This is a crop of a whole-slide image: an H&E-stained breast-cancer sentinel lymph node section at roughly 2.5× magnification (the crop spans about 2.0 mm).
Image:
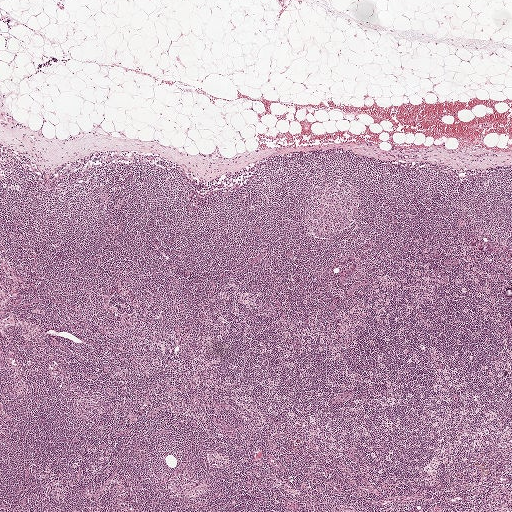
Question:
Is any metastatic breast cancer visible in this crop?
Answer:
No, this field holds no outlined metastasis.